Question: 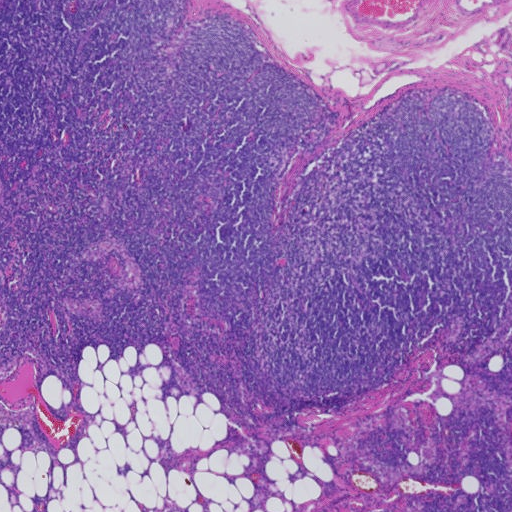
About what magnification does this crop show?

Choices:
 (A) about 20×
 (B) about 40×
 (C) about 2.5×
 (D) about 5×
 (E) about 10×

Answer: (C) about 2.5×
H&E-stained section of a sentinel lymph node (breast cancer), from a whole-slide image, viewed at about 2.5×: the field is about 1.9 mm across.